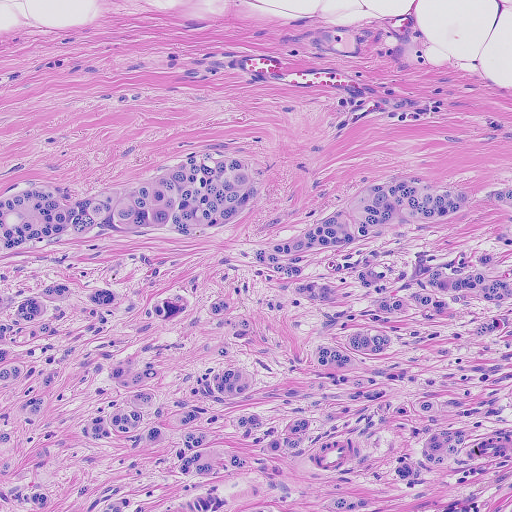
H&E-stained section of a sentinel lymph node (breast cancer), from a whole-slide image, viewed at about 10×: the field is about 0.46 mm across.
Metastatic tumour outline, simplified to 23 points and listed clockwise in crop pixels (x, y): (229, 142), (268, 172), (226, 236), (244, 240), (310, 221), (365, 182), (415, 173), (472, 191), (468, 208), (425, 234), (447, 254), (496, 233), (508, 220), (480, 194), (511, 181), (511, 246), (494, 252), (509, 282), (511, 511), (0, 511), (0, 189), (21, 176), (87, 193).
The annotated tumour makes up about 65% of the crop.